Image:
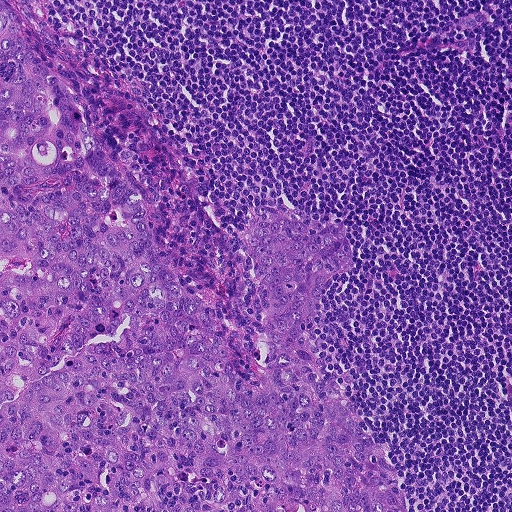
A 0.46-mm field of an H&E-stained sentinel lymph node from a breast-cancer patient (whole-slide image), shown at about 10×.
Question:
Is there metastatic carcinoma in this field?
Answer:
Yes.
One metastatic tumour region; its boundary, reduced to 12 corners and listed clockwise: (0, 0), (134, 101), (199, 209), (237, 242), (249, 204), (344, 222), (353, 270), (322, 290), (320, 340), (386, 445), (407, 511), (0, 511).
About 50% of the image area is annotated as tumour.